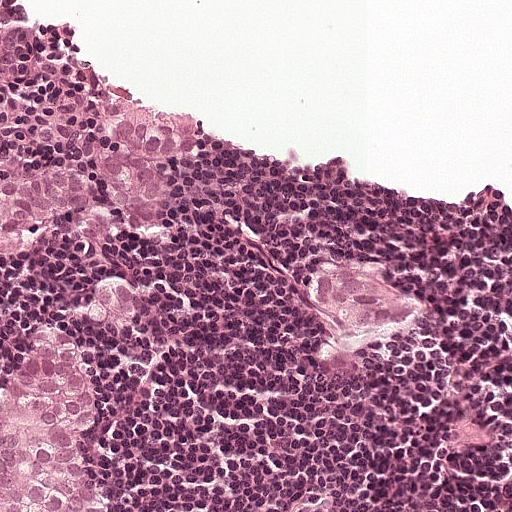
H&E-stained section of a sentinel lymph node (breast cancer), from a whole-slide image, viewed at about 20×: the field is about 0.25 mm across.
Boundaries of three metastatic tumour regions, simplified and listed clockwise, largest first: region 1: (52, 325), (76, 331), (88, 346), (98, 378), (98, 412), (86, 440), (86, 460), (111, 511), (0, 511), (0, 378), (24, 362); region 2: (136, 105), (200, 115), (202, 162), (168, 173), (174, 192), (170, 224), (156, 232), (142, 230), (113, 218), (102, 205), (87, 204), (44, 224), (29, 250), (0, 256), (0, 183), (58, 166), (105, 168), (104, 150), (119, 140), (124, 110); region 3: (354, 254), (364, 260), (379, 280), (398, 289), (404, 298), (417, 306), (416, 318), (368, 329), (346, 329), (334, 321), (328, 310), (311, 294), (310, 286), (322, 265).
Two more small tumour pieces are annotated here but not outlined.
About 15% of this field is tumour.